A 0.25-mm field of an H&E-stained sentinel lymph node from a breast-cancer patient (whole-slide image), shown at about 20×.
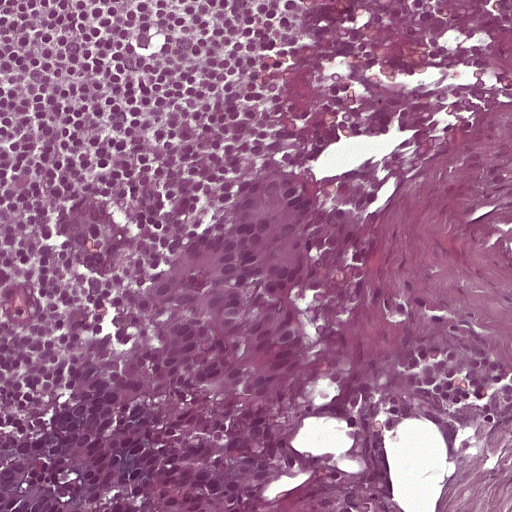
Metastatic tumour outline, simplified to 12 points and listed clockwise in crop pixels (x, y): (294, 161), (322, 176), (334, 208), (318, 410), (292, 444), (300, 472), (263, 511), (0, 511), (0, 436), (61, 398), (114, 304), (262, 164).
About 30% of this field is tumour.